Image:
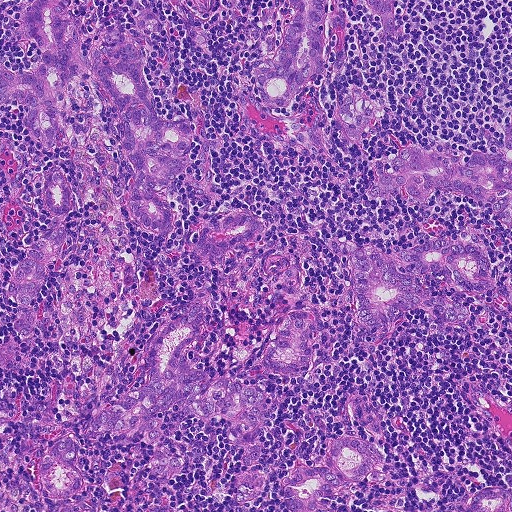
This is a crop of a whole-slide image: an H&E-stained breast-cancer sentinel lymph node section at roughly 10× magnification (the crop spans about 0.46 mm).
Question:
Where is the metastatic tumour in this field?
Answer:
The eight largest tumour regions' boundaries, simplified and listed clockwise, largest first: region 1: (198, 305), (205, 315), (204, 330), (198, 344), (186, 352), (190, 367), (252, 386), (265, 395), (269, 409), (258, 438), (266, 482), (259, 496), (244, 501), (231, 494), (232, 479), (244, 460), (244, 444), (234, 443), (224, 414), (208, 419), (194, 417), (184, 405), (154, 418), (164, 430), (162, 445), (186, 461), (176, 474), (162, 480), (148, 475), (146, 460), (153, 446), (133, 430), (114, 436), (100, 426), (100, 411), (123, 391), (139, 388), (148, 375), (150, 344), (171, 321); region 2: (148, 10), (160, 14), (164, 26), (139, 32), (150, 92), (162, 116), (183, 118), (191, 142), (184, 170), (150, 188), (170, 206), (176, 217), (172, 229), (160, 233), (137, 222), (128, 199), (131, 174), (122, 158), (112, 108), (94, 73), (95, 51), (110, 30), (132, 40), (137, 16); region 3: (337, 237), (350, 247), (392, 250), (462, 239), (475, 245), (499, 282), (511, 286), (511, 309), (498, 295), (469, 292), (431, 273), (418, 278), (468, 305), (471, 318), (444, 322), (418, 308), (391, 314), (380, 340), (366, 342), (356, 333), (352, 277), (334, 251); region 4: (511, 118), (511, 237), (495, 212), (461, 194), (436, 190), (414, 202), (406, 189), (393, 194), (364, 195), (374, 187), (374, 162), (409, 146), (447, 154), (498, 153), (504, 151), (506, 125); region 5: (32, 0), (68, 0), (64, 21), (67, 33), (78, 26), (84, 37), (78, 48), (84, 60), (81, 72), (62, 90), (57, 103), (60, 134), (57, 146), (46, 150), (23, 118), (28, 106), (0, 106), (0, 64), (22, 72), (33, 68), (38, 56), (23, 21); region 6: (289, 0), (329, 0), (326, 26), (332, 14), (343, 6), (349, 20), (344, 32), (350, 57), (346, 69), (334, 74), (333, 36), (324, 38), (320, 76), (308, 82), (292, 103), (280, 106), (268, 106), (259, 96), (255, 71), (274, 55), (289, 19); region 7: (346, 436), (361, 438), (376, 444), (388, 473), (376, 482), (345, 480), (317, 510), (296, 511), (287, 509), (281, 495), (280, 480), (310, 469), (326, 468), (323, 454), (330, 440); region 8: (64, 170), (69, 195), (64, 219), (63, 244), (50, 266), (41, 290), (35, 301), (28, 306), (36, 316), (37, 328), (28, 337), (16, 335), (14, 322), (22, 308), (10, 301), (8, 288), (20, 264), (51, 224), (43, 194), (45, 182), (52, 171).
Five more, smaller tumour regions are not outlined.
About 25% of this field is tumour.